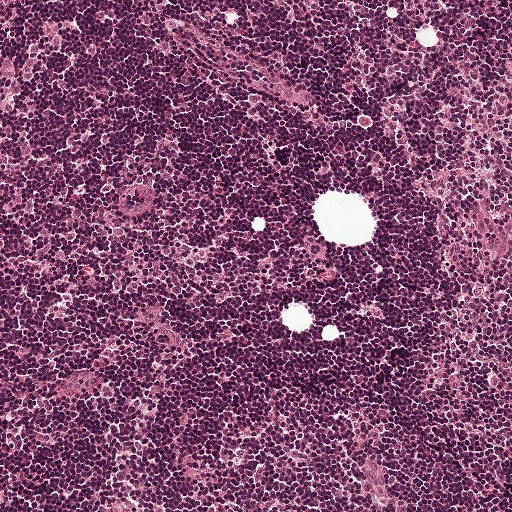
A 0.5-mm field of an H&E-stained sentinel lymph node from a breast-cancer patient (whole-slide image), shown at about 10×.
Question: Is there metastatic carcinoma in this field?
Answer: No. No metastatic tumour is outlined in this field.